Image:
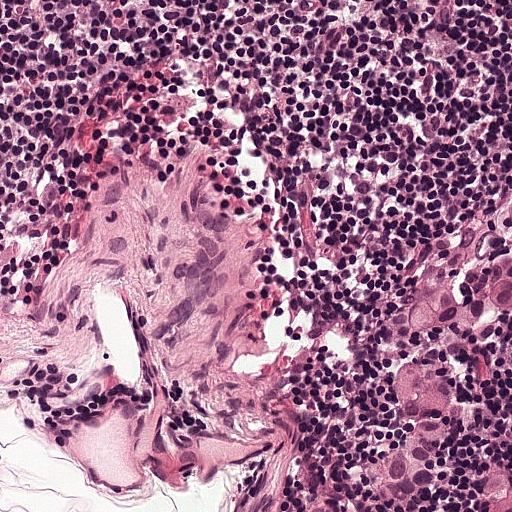
This is a crop of a whole-slide image: an H&E-stained breast-cancer sentinel lymph node section at roughly 20× magnification (the crop spans about 0.25 mm).
Question:
Trace the edge of each tumour region in this crop, as (x, y) pixel points.
Answer:
Metastatic tumour outline, simplified to 19 points and listed clockwise in crop pixels (x, y): (511, 188), (511, 304), (463, 342), (454, 380), (494, 448), (511, 457), (511, 511), (457, 511), (474, 438), (456, 430), (446, 448), (400, 491), (376, 486), (364, 472), (368, 397), (394, 334), (396, 305), (413, 254), (480, 219).
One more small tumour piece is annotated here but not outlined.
About 10% of the image area is annotated as tumour.